Question: 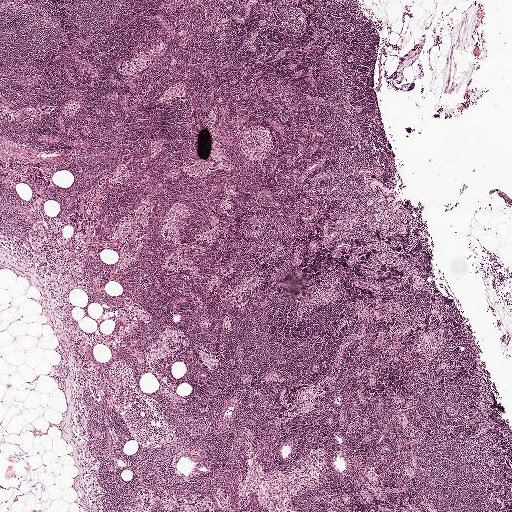
H&E-stained section of a sentinel lymph node (breast cancer), from a whole-slide image, viewed at about 2.5×: the field is about 2.0 mm across.
About how much of this crop is taken up by metastatic carcinoma?

Choices:
 (A) about 5% or less
 (B) about 25% to 45%
 (C) about 10% to 20%
 (D) about 50% or more
 (E) none: no tumour is outlined

Answer: (E) none: no tumour is outlined
No metastatic tumour is outlined in this field.